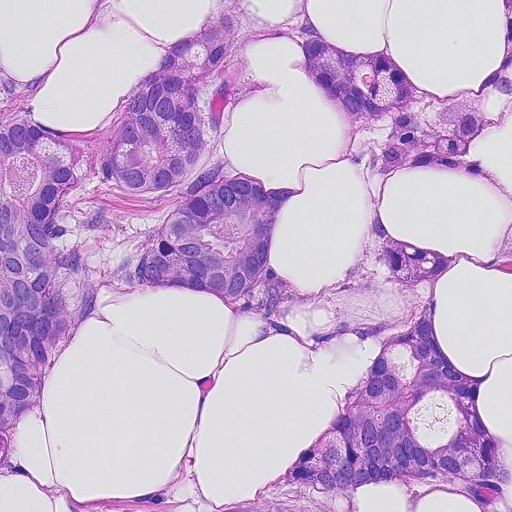
H&E-stained section of a sentinel lymph node (breast cancer), from a whole-slide image, viewed at about 20×: the field is about 0.23 mm across.
Metastatic tumour outline, simplified to 40 points and listed clockwise in crop pixels (x, y): (208, 0), (282, 21), (299, 0), (328, 42), (452, 90), (495, 62), (494, 0), (511, 0), (511, 98), (472, 161), (511, 198), (408, 164), (361, 175), (302, 56), (252, 40), (276, 89), (230, 112), (225, 140), (262, 186), (310, 183), (275, 222), (292, 284), (342, 276), (379, 204), (418, 244), (511, 257), (511, 277), (458, 264), (434, 310), (454, 358), (487, 373), (511, 511), (395, 478), (355, 504), (0, 511), (0, 65), (12, 82), (57, 62), (36, 112), (79, 134).
The annotated tumour makes up about 70% of the crop.